H&E-stained section of a sentinel lymph node (breast cancer), from a whole-slide image, viewed at about 5×: the field is about 1 mm across.
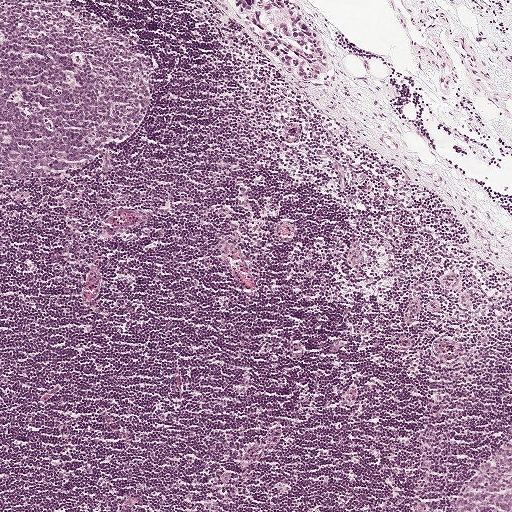
Question: Which parts of this field are metastatic tumour?
Answer: Tumour region outline (a closed clockwise path, crop pixels): (234, 0), (285, 0), (300, 12), (308, 25), (319, 32), (321, 45), (328, 51), (329, 64), (326, 80), (319, 84), (310, 84), (290, 75), (269, 53), (258, 30), (247, 23).
Tumour covers under 5% of the frame.